Question: 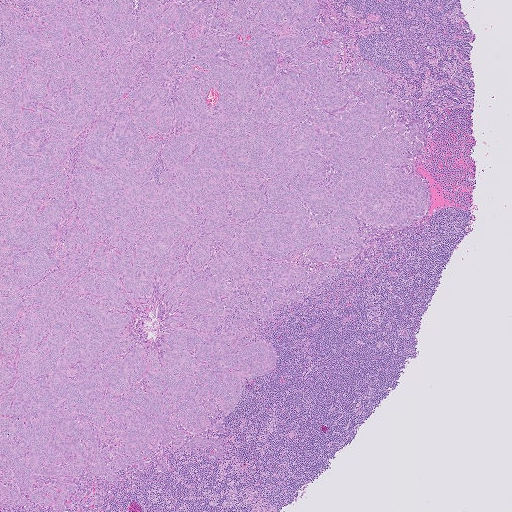
Lymph node section stained with H&E, from a whole-slide image of a breast-cancer sentinel node. Magnification about 2.5×, about 2.0 mm across the frame.
Estimate the proportion of this field that is metastatic tumour.

Choices:
 (A) about 10% to 20%
 (B) about 25% to 45%
 (C) about 50% or more
 (D) about 5% or less
 (E) none: no tumour is outlined

Answer: (C) about 50% or more
About 60% of the field is tumour.
Metastatic tumour outline, simplified to 24 points and listed clockwise in crop pixels (x, y): (0, 0), (317, 0), (345, 41), (339, 73), (371, 61), (428, 122), (415, 173), (430, 188), (427, 215), (351, 259), (308, 267), (340, 274), (259, 326), (279, 364), (246, 382), (225, 434), (204, 432), (224, 439), (220, 459), (178, 449), (164, 473), (83, 473), (68, 508), (0, 511).